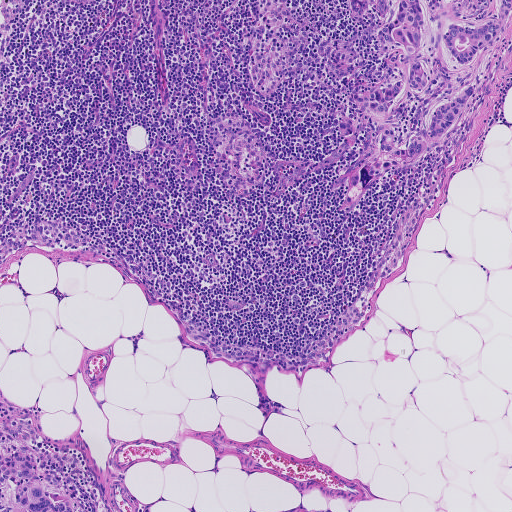
A 0.93-mm field of an H&E-stained sentinel lymph node from a breast-cancer patient (whole-slide image), shown at about 5×.
Outlines of three tumour regions, largest first (closed clockwise paths, crop pixels): region 1: (396, 0), (511, 0), (511, 17), (502, 35), (460, 69), (438, 48), (428, 88), (420, 95), (408, 89), (397, 107), (395, 144), (405, 148), (438, 103), (475, 84), (460, 120), (448, 137), (380, 174), (352, 205), (344, 205), (385, 123), (358, 98), (406, 71), (402, 50), (376, 31); region 2: (0, 429), (2, 445), (8, 450), (24, 446), (30, 451), (35, 458), (41, 482), (62, 493), (73, 505), (75, 511), (0, 511); region 3: (350, 0), (371, 0), (370, 4), (362, 11), (353, 6).
The annotated tumour makes up about 5% of the crop.